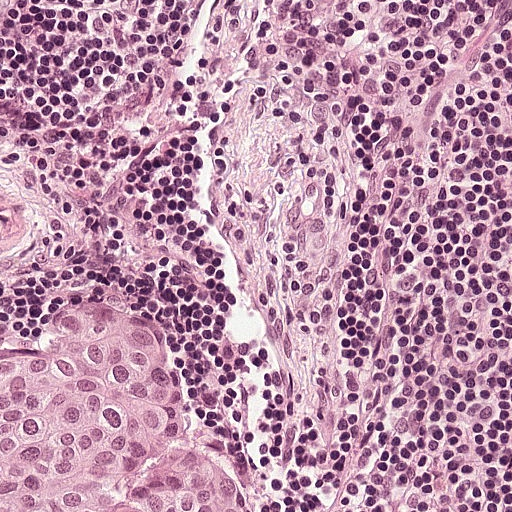
A 0.25-mm field of an H&E-stained sentinel lymph node from a breast-cancer patient (whole-slide image), shown at about 20×.
This field holds annotated metastatic tumour.
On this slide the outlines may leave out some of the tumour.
The outlined metastatic tumour's edge, as a closed clockwise path of 9 points: (88, 316), (153, 316), (187, 352), (216, 412), (247, 432), (267, 461), (276, 510), (0, 511), (0, 347).
The annotated tumour makes up about 15% of the crop.